Question: 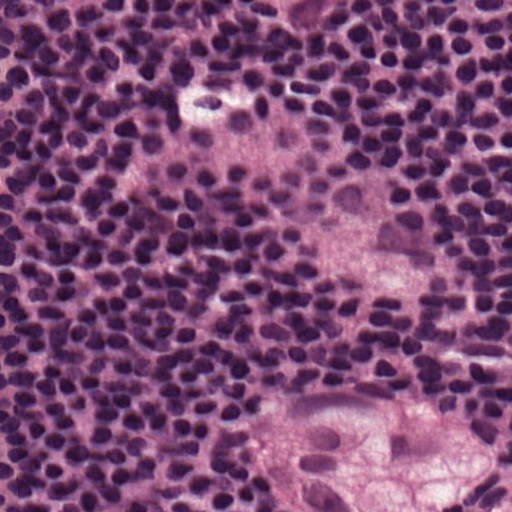
Which magnification is this H&E lymph node field most likely shown at?

Choices:
 (A) about 40×
 (B) about 20×
 (C) about 2.5×
 (D) about 10×
 (E) about 5×

Answer: (A) about 40×
This is a crop of a whole-slide image: an H&E-stained breast-cancer sentinel lymph node section at roughly 40× magnification (the crop spans about 0.12 mm).
Boundaries of two metastatic tumour regions, simplified and listed clockwise, largest first: region 1: (260, 92), (341, 120), (454, 192), (478, 272), (404, 305), (284, 257), (191, 194), (142, 141); region 2: (391, 376), (500, 406), (511, 488), (461, 511), (285, 511), (233, 450), (296, 378).
The annotated tumour makes up about 25% of the crop.